Question: 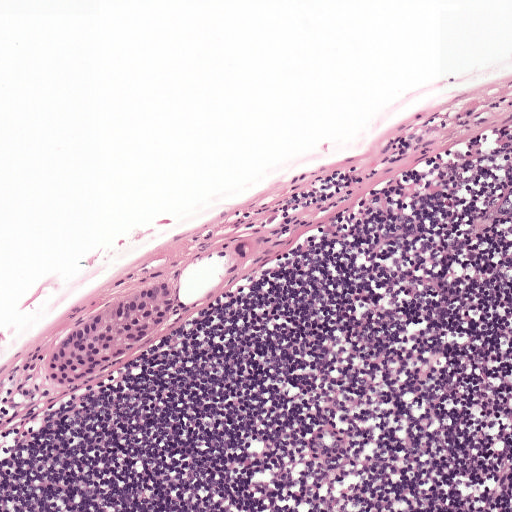
Lymph node section stained with H&E, from a whole-slide image of a breast-cancer sentinel node. Magnification about 10×, about 0.5 mm across the frame.
About how much of this crop is taken up by metastatic carcinoma?

Choices:
 (A) none: no tumour is outlined
 (B) about 10% to 20%
 (C) about 5% or less
 (D) about 50% or more
 (E) about 25% to 45%

Answer: (C) about 5% or less
The outlined metastatic tumour's edge, as a closed clockwise path of 10 points: (164, 280), (173, 286), (170, 317), (119, 359), (74, 386), (49, 382), (44, 367), (59, 343), (76, 323), (134, 282).
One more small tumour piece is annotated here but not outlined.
About 5% of the field is tumour.